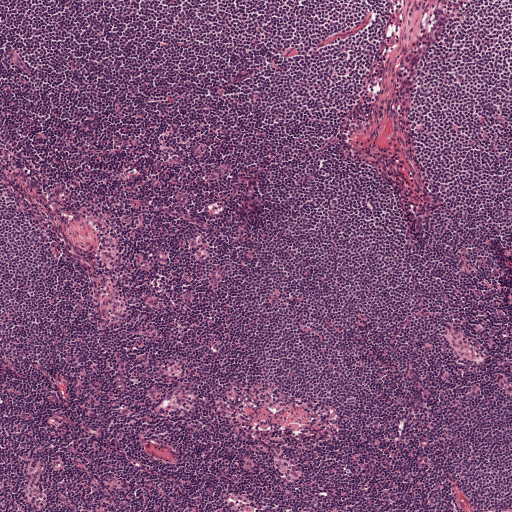
H&E-stained section of a sentinel lymph node (breast cancer), from a whole-slide image, viewed at about 5×: the field is about 1 mm across.